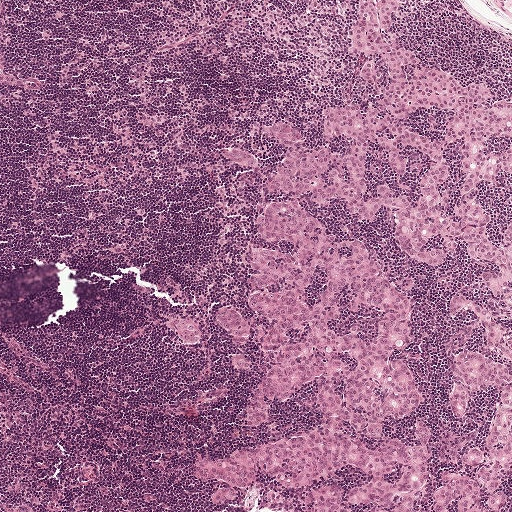
Lymph node section stained with H&E, from a whole-slide image of a breast-cancer sentinel node. Magnification about 5×, about 1 mm across the frame.
Outlines of five tumour regions, largest first (closed clockwise paths, crop pixels): region 1: (282, 199), (371, 250), (407, 298), (413, 330), (392, 359), (418, 373), (422, 403), (380, 430), (408, 444), (414, 420), (427, 424), (431, 471), (412, 511), (348, 504), (370, 482), (346, 466), (294, 489), (256, 472), (208, 504), (226, 489), (194, 476), (195, 455), (320, 420), (312, 383), (241, 424), (266, 365), (247, 345), (251, 366), (232, 369), (215, 323), (228, 305), (272, 329), (244, 301), (248, 294), (278, 291), (282, 283), (254, 285), (245, 251), (290, 251), (254, 224); region 2: (362, 0), (406, 0), (398, 44), (487, 106), (511, 92), (511, 138), (483, 154), (511, 148), (511, 173), (474, 197), (494, 243), (511, 220), (511, 469), (500, 511), (431, 511), (439, 470), (476, 473), (440, 462), (438, 436), (484, 448), (502, 390), (453, 416), (447, 352), (508, 368), (444, 297), (490, 306), (497, 268), (460, 240), (411, 260), (381, 206), (365, 221), (268, 191), (287, 148), (258, 127), (342, 153), (322, 108), (380, 95), (350, 46); region 3: (325, 483), (341, 488), (342, 499), (349, 511), (304, 511), (304, 506), (305, 500), (315, 488); region 4: (172, 317), (184, 318), (192, 321), (200, 332), (200, 340), (193, 343), (178, 341), (163, 324), (163, 322); region 5: (223, 148), (240, 148), (252, 152), (256, 159), (255, 170), (244, 170), (229, 163), (218, 154).
Region 2 encloses three non-tumour holes totalling about 10% of its area.
Tumour covers about 30% of the frame.